Question: 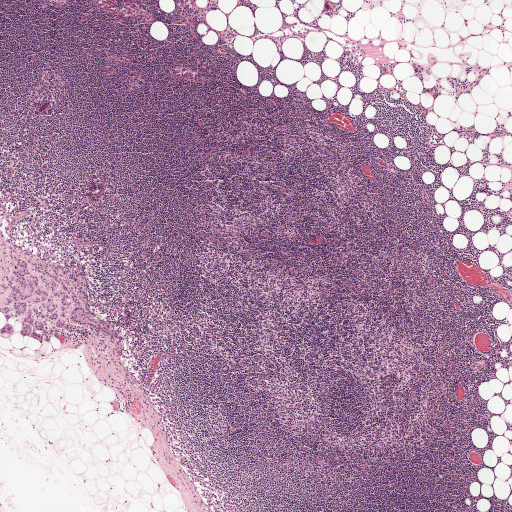
A 2.0-mm field of an H&E-stained sentinel lymph node from a breast-cancer patient (whole-slide image), shown at about 2.5×.
Roughly what share of this field is metastatic tumour?

Choices:
 (A) about 50% or more
 (B) about 10% to 20%
 (C) none: no tumour is outlined
 (D) about 5% or less
 (E) about 25% to 45%

Answer: (D) about 5% or less
Under 5% of the field is tumour.
Boundaries of two metastatic tumour regions, simplified and listed clockwise, largest first: region 1: (19, 258), (38, 276), (41, 288), (57, 304), (54, 313), (67, 323), (71, 311), (79, 307), (114, 333), (79, 324), (57, 329), (59, 337), (50, 335), (50, 342), (44, 336), (41, 344), (24, 337), (22, 322), (29, 310), (53, 313), (41, 302), (33, 304), (39, 295), (34, 292), (22, 302), (27, 308), (20, 315), (14, 309), (17, 302), (10, 304), (14, 332), (3, 334), (7, 321), (0, 306), (12, 298), (0, 284), (7, 275), (16, 283); region 2: (39, 260), (59, 265), (66, 271), (68, 280), (76, 291), (84, 291), (86, 295), (80, 300), (80, 304), (76, 307), (73, 305), (72, 301), (66, 317), (63, 317), (61, 298), (54, 297), (46, 290), (34, 262).
Question: 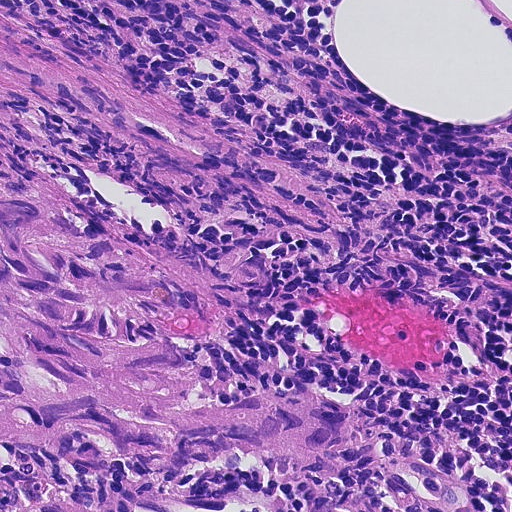
H&E-stained section of a sentinel lymph node (breast cancer), from a whole-slide image, viewed at about 20×: the field is about 0.23 mm across.
Roughly what share of this field is metastatic tumour?

Choices:
 (A) about 10% to 20%
 (B) about 25% to 45%
 (C) none: no tumour is outlined
 (D) about 5% or less
 (E) about 50% or more

Answer: (B) about 25% to 45%
About 45% of the field is tumour.
Boundaries of two metastatic tumour regions, simplified and listed clockwise, largest first: region 1: (0, 142), (111, 212), (234, 246), (278, 274), (282, 300), (212, 344), (236, 396), (288, 384), (364, 410), (485, 502), (483, 511), (0, 511); region 2: (0, 37), (150, 102), (310, 192), (331, 219), (306, 224), (274, 214), (0, 88).
Question: 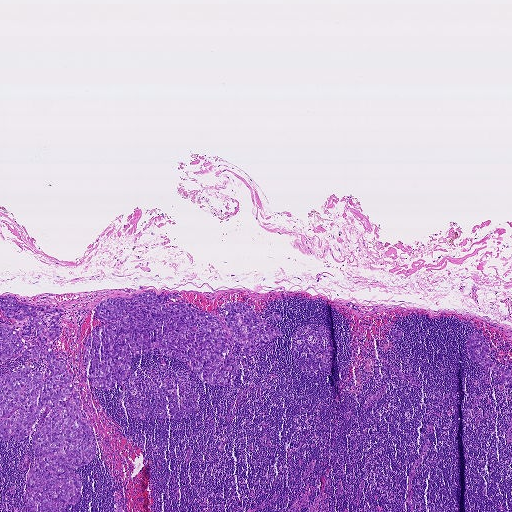
H&E-stained section of a sentinel lymph node (breast cancer), from a whole-slide image, viewed at about 2.5×: the field is about 1.9 mm across.
Roughly what share of this field is metastatic tumour?

Choices:
 (A) none: no tumour is outlined
 (B) about 5% or less
 (C) about 10% to 20%
 (D) about 25% to 45%
 (E) about 50% or more

Answer: (C) about 10% to 20%
Boundaries of three metastatic tumour regions, simplified and listed clockwise, largest first: region 1: (0, 297), (65, 311), (51, 345), (68, 362), (80, 420), (96, 444), (94, 460), (72, 471), (82, 494), (63, 511), (26, 506), (38, 420), (20, 442), (0, 438), (0, 377), (25, 365), (47, 375), (47, 361), (17, 354), (0, 365), (0, 323), (19, 329), (27, 320), (6, 317); region 2: (178, 292), (164, 302), (184, 302), (223, 322), (226, 306), (245, 302), (281, 334), (251, 357), (233, 346), (245, 367), (227, 383), (201, 380), (189, 363), (156, 344), (135, 354), (128, 376), (102, 390), (82, 353), (89, 334), (121, 317), (95, 316), (106, 298); region 3: (476, 332), (482, 335), (487, 342), (488, 349), (486, 357), (500, 368), (508, 367), (507, 363), (511, 365), (511, 386), (502, 382), (500, 378), (494, 376), (490, 368), (469, 359), (466, 354), (465, 342), (469, 334).
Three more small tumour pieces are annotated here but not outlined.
About 10% of the field is tumour.
Question: 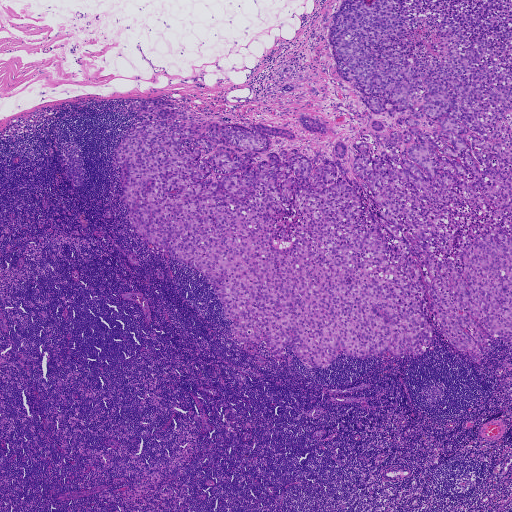
H&E-stained section of a sentinel lymph node (breast cancer), from a whole-slide image, viewed at about 2.5×: the field is about 1.9 mm across.
Roughly what share of this field is metastatic tumour?

Choices:
 (A) about 50% or more
 (B) about 5% or less
 (C) about 10% to 20%
 (D) none: no tumour is outlined
 (E) about 25% to 45%

Answer: (E) about 25% to 45%
Outlines of two tumour regions, largest first (closed clockwise paths, crop pixels): region 1: (511, 0), (511, 342), (477, 363), (430, 318), (433, 352), (312, 368), (239, 342), (205, 277), (130, 225), (116, 148), (156, 118), (136, 103), (166, 96), (191, 123), (294, 133), (268, 136), (260, 160), (334, 161), (343, 142), (363, 181), (356, 138), (403, 126), (339, 76), (326, 11); region 2: (301, 115), (310, 116), (326, 125), (328, 129), (327, 133), (322, 134), (305, 130), (299, 123), (298, 118).
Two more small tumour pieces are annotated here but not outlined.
About 40% of the field is tumour.